Question: 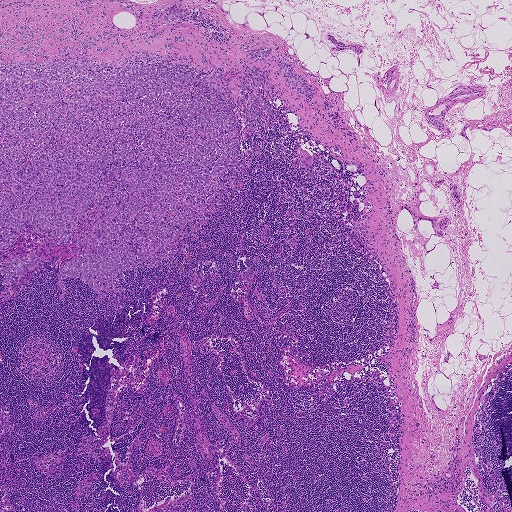
H&E-stained section of a sentinel lymph node (breast cancer), from a whole-slide image, viewed at about 2.5×: the field is about 1.9 mm across.
What fraction of the image area is metastatic tumour?

Choices:
 (A) about 10% to 20%
 (B) about 5% or less
 (C) none: no tumour is outlined
 (D) about 25% to 45%
 (E) about 50% or more

Answer: (D) about 25% to 45%
About 25% of the field is tumour.
Boundaries of two metastatic tumour regions, simplified and listed clockwise, largest first: region 1: (2, 4), (66, 4), (131, 45), (186, 8), (135, 48), (154, 51), (181, 34), (216, 68), (272, 47), (276, 123), (240, 140), (261, 155), (244, 185), (173, 260), (122, 273), (126, 299), (78, 277), (60, 301), (61, 252), (8, 288), (0, 260), (46, 240), (3, 251); region 2: (277, 61), (293, 64), (296, 73), (307, 80), (307, 83), (313, 88), (314, 97), (313, 99), (306, 99), (288, 86), (284, 80), (284, 73), (276, 64).